H&E-stained section of a sentinel lymph node (breast cancer), from a whole-slide image, viewed at about 5×: the field is about 0.93 mm across.
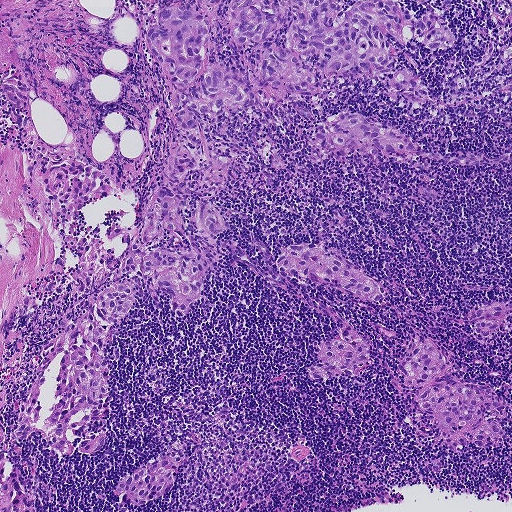
Outlines of the eight largest metastatic tumour regions, each a closed clockwise path in crop pixels (x, y), largest first: region 1: (443, 8), (450, 49), (386, 34), (429, 104), (361, 79), (302, 103), (312, 118), (236, 114), (208, 201), (243, 258), (217, 249), (180, 318), (142, 287), (107, 345), (95, 452), (14, 443), (84, 298), (66, 276), (20, 301), (69, 234), (24, 201), (34, 151), (3, 106), (8, 63), (42, 144), (125, 182), (74, 230), (116, 257), (123, 235), (106, 235), (117, 222), (134, 246), (166, 163), (170, 85), (144, 40), (164, 9); region 2: (418, 334), (435, 340), (453, 356), (450, 373), (467, 381), (488, 384), (506, 405), (506, 417), (500, 427), (505, 438), (498, 447), (491, 448), (470, 442), (456, 448), (446, 444), (418, 409), (414, 397), (417, 387), (408, 387), (404, 376), (398, 375), (396, 370), (402, 353), (406, 355); region 3: (343, 111), (364, 115), (399, 131), (422, 146), (421, 152), (382, 158), (364, 155), (359, 151), (352, 152), (348, 156), (318, 163), (312, 161), (314, 155), (309, 136), (328, 119); region 4: (300, 242), (311, 244), (334, 253), (364, 273), (384, 288), (384, 294), (383, 300), (377, 301), (365, 299), (332, 283), (303, 276), (279, 275), (275, 264), (276, 258), (288, 246); region 5: (172, 444), (185, 448), (186, 462), (177, 472), (172, 491), (167, 496), (142, 505), (129, 503), (112, 491), (119, 480), (130, 475), (139, 466), (157, 456), (166, 446); region 6: (349, 324), (368, 338), (369, 350), (369, 361), (358, 375), (353, 377), (335, 376), (325, 382), (319, 382), (309, 377), (307, 372), (310, 366), (321, 362), (316, 358), (315, 352), (317, 346), (321, 342), (339, 338), (343, 325); region 7: (497, 300), (511, 304), (511, 312), (502, 328), (487, 337), (481, 336), (468, 325), (467, 313), (470, 308), (480, 302); region 8: (511, 4), (511, 36), (495, 47), (485, 65), (478, 66), (474, 62), (483, 52), (486, 45), (485, 38), (481, 33), (485, 27), (491, 30), (486, 26), (484, 19), (487, 13), (499, 5).
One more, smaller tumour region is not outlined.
About 35% of this field is tumour.